Question: 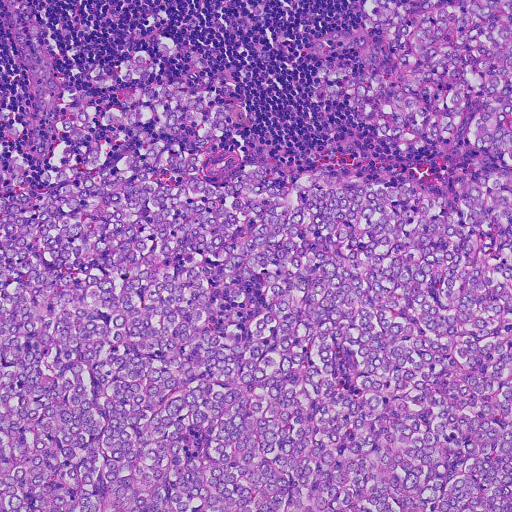
This is a crop of a whole-slide image: an H&E-stained breast-cancer sentinel lymph node section at roughly 10× magnification (the crop spans about 0.46 mm).
About how much of this crop is taken up by metastatic carcinoma?

Choices:
 (A) about 25% to 45%
 (B) none: no tumour is outlined
 (C) about 5% or less
 (D) about 10% to 20%
 (E) about 50% or more

Answer: (E) about 50% or more
About 80% of the field is tumour.
The outlined metastatic tumour's edge, as a closed clockwise path of 23 points: (511, 0), (511, 511), (0, 511), (0, 155), (38, 184), (81, 162), (66, 107), (122, 102), (124, 60), (160, 35), (228, 78), (233, 115), (204, 162), (218, 184), (257, 164), (448, 200), (505, 168), (463, 136), (393, 142), (321, 97), (322, 65), (399, 67), (365, 6).